Lymph node section stained with H&E, from a whole-slide image of a breast-cancer sentinel node. Magnification about 2.5×, about 1.9 mm across the frame.
Question: 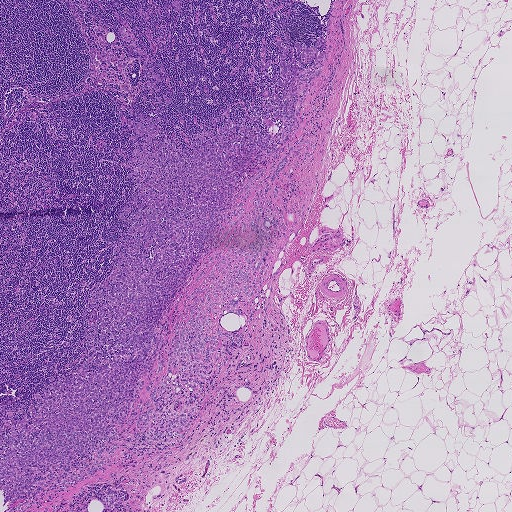
Estimate the proportion of this field that is metastatic tumour.

Choices:
 (A) about 10% to 20%
 (B) about 25% to 45%
 (C) about 50% or more
 (D) about 5% or less
 (E) none: no tumour is outlined

Answer: (B) about 25% to 45%
Outlines of three tumour regions, largest first (closed clockwise paths, crop pixels): region 1: (322, 35), (300, 129), (267, 172), (302, 139), (314, 159), (294, 171), (293, 214), (273, 199), (288, 228), (243, 297), (247, 318), (220, 318), (242, 339), (204, 410), (173, 447), (120, 446), (5, 511), (0, 402), (29, 418), (44, 384), (96, 352), (82, 316), (131, 224), (117, 213), (136, 207), (139, 112), (187, 150), (180, 133), (216, 136), (229, 104), (272, 136), (275, 40), (301, 61), (295, 43); region 2: (125, 25), (140, 41), (148, 58), (154, 58), (152, 65), (160, 63), (163, 66), (163, 73), (158, 66), (155, 69), (164, 81), (155, 85), (160, 96), (166, 91), (170, 92), (166, 96), (172, 97), (169, 105), (163, 98), (157, 103), (150, 94), (145, 103), (141, 102), (150, 90), (142, 93), (141, 86), (152, 77), (145, 75), (142, 69), (144, 57), (132, 51), (129, 41), (120, 30); region 3: (110, 487), (116, 490), (125, 488), (128, 494), (128, 500), (122, 502), (116, 501), (109, 508), (106, 508), (100, 502), (100, 498), (107, 488).
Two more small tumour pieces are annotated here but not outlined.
About 25% of the field is tumour.